Lymph node section stained with H&E, from a whole-slide image of a breast-cancer sentinel node. Magnification about 5×, about 0.93 mm across the frame.
Image:
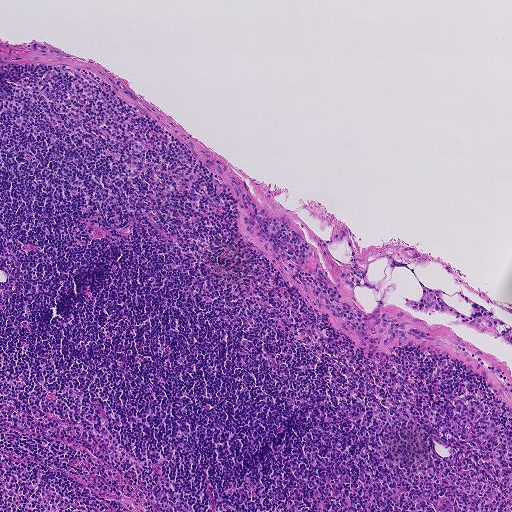
Question:
Is there metastatic carcinoma in this field?
Answer:
No, this field holds no outlined metastasis.